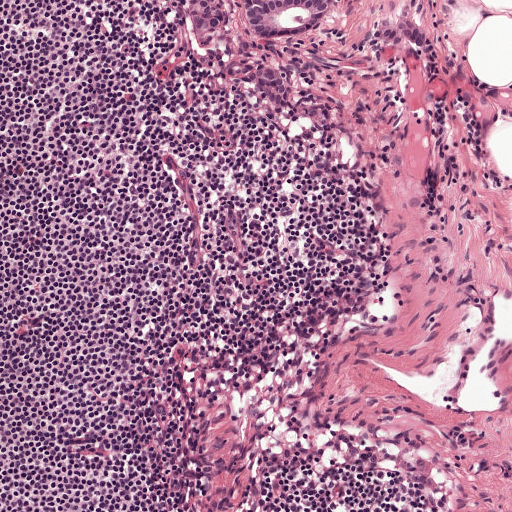
Lymph node section stained with H&E, from a whole-slide image of a breast-cancer sentinel node. Magnification about 10×, about 0.5 mm across the frame.
Question: Where is the metastatic tumour in this field?
Answer: Boundaries of four metastatic tumour regions, simplified and listed clockwise, largest first: region 1: (236, 0), (340, 0), (338, 11), (325, 28), (305, 36), (261, 41), (252, 39), (239, 22); region 2: (233, 60), (255, 66), (252, 71), (261, 70), (273, 72), (282, 80), (288, 98), (285, 108), (272, 105), (253, 88), (248, 74), (251, 72), (236, 77), (227, 74), (225, 66); region 3: (187, 0), (229, 0), (229, 2), (228, 18), (203, 35), (192, 25); region 4: (410, 19), (419, 24), (426, 46), (419, 48), (408, 42), (390, 46), (371, 37), (374, 30), (390, 27), (400, 20).
About 5% of the image area is annotated as tumour.